Lymph node section stained with H&E, from a whole-slide image of a breast-cancer sentinel node. Magnification about 10×, about 0.5 mm across the frame.
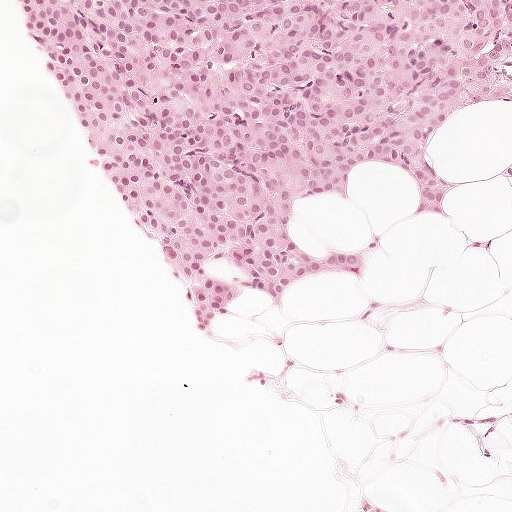
Question: Is any metastatic breast cancer visible in this crop?
Answer: Yes.
The outlined metastatic tumour's edge, as a closed clockwise path of 18 points: (30, 0), (511, 0), (511, 103), (448, 107), (432, 147), (464, 187), (424, 227), (416, 181), (383, 158), (356, 184), (307, 201), (306, 228), (338, 258), (384, 265), (286, 294), (250, 292), (208, 319), (78, 127).
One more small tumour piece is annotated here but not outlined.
Tumour covers about 35% of the frame.